Question: 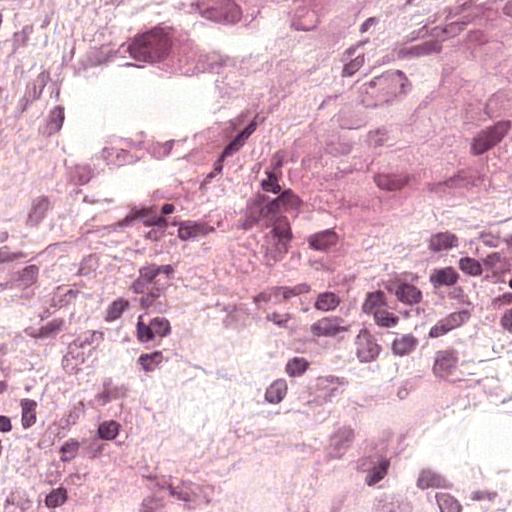
Which magnification is this H&E lymph node field most likely shown at?

Choices:
 (A) about 40×
 (B) about 5×
 (C) about 2.5×
 (D) about 10×
 (E) about 20×

Answer: (A) about 40×
A 0.12-mm field of an H&E-stained sentinel lymph node from a breast-cancer patient (whole-slide image), shown at about 40×.
Boundaries of two metastatic tumour regions, simplified and listed clockwise, largest first: region 1: (423, 62), (441, 72), (439, 106), (411, 156), (379, 184), (361, 215), (339, 218), (282, 197), (273, 181), (289, 147), (311, 128), (317, 115), (354, 87), (367, 65); region 2: (120, 0), (366, 0), (357, 12), (331, 15), (273, 49), (231, 57), (197, 80), (168, 87), (139, 87), (115, 78), (107, 67), (105, 41), (113, 33), (115, 4).
About 10% of the image area is annotated as tumour.